Lymph node section stained with H&E, from a whole-slide image of a breast-cancer sentinel node. Magnification about 2.5×, about 2.0 mm across the frame.
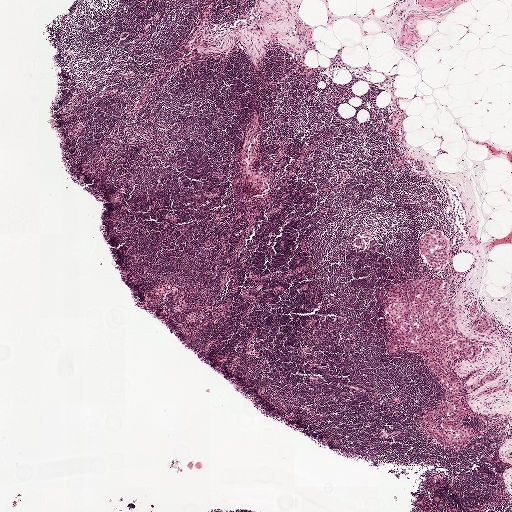
Boundaries of four metastatic tumour regions, simplified and listed clockwise, largest first: region 1: (422, 278), (437, 280), (456, 312), (457, 332), (479, 348), (474, 356), (451, 358), (467, 409), (461, 422), (476, 433), (463, 447), (451, 449), (420, 430), (424, 416), (445, 399), (421, 356), (385, 354), (392, 332), (383, 308); region 2: (435, 230), (443, 234), (446, 239), (449, 250), (443, 267), (431, 268), (422, 257), (418, 242), (425, 232); region 3: (482, 315), (486, 317), (491, 323), (491, 326), (489, 330), (478, 333), (473, 331), (471, 325), (474, 319); region 4: (496, 368), (500, 375), (486, 386), (478, 386), (477, 383), (479, 378), (489, 371).
About 5% of the image area is annotated as tumour.